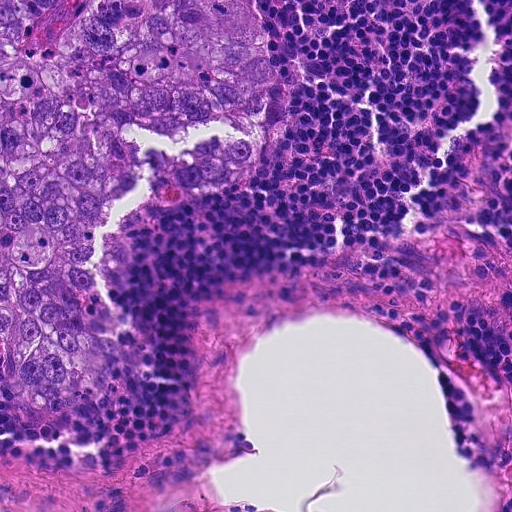
This is a crop of a whole-slide image: an H&E-stained breast-cancer sentinel lymph node section at roughly 20× magnification (the crop spans about 0.23 mm).
Metastatic tumour outline, simplified to 13 points and listed clockwise in crop pixels (x, y): (0, 0), (254, 0), (278, 60), (270, 166), (204, 198), (132, 210), (111, 240), (100, 274), (125, 344), (103, 410), (71, 425), (34, 420), (6, 398).
About 30% of this field is tumour.